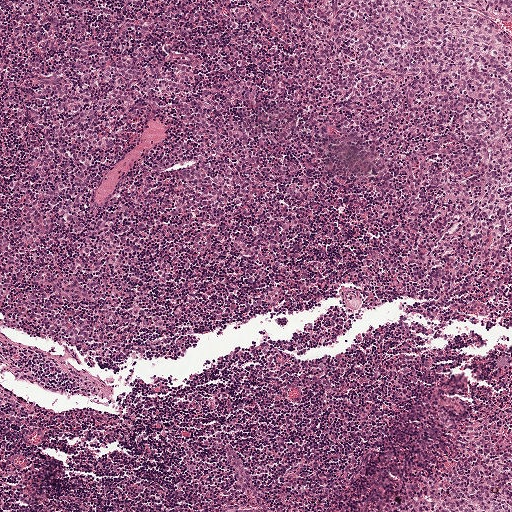
A 1-mm field of an H&E-stained sentinel lymph node from a breast-cancer patient (whole-slide image), shown at about 5×.
Question: Is there metastatic carcinoma in this field?
Answer: Yes.
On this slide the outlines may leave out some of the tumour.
Metastatic tumour covers the whole field.
Over 95% of the image area is annotated as tumour.